Question: 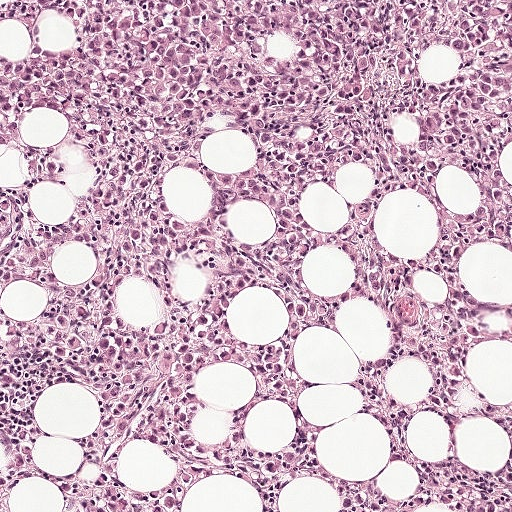
Which magnification is this H&E lymph node field most likely shown at?

Choices:
 (A) about 40×
 (B) about 20×
 (C) about 10×
 (D) about 5×
 (E) about 2.5×

Answer: (C) about 10×
A 0.5-mm field of an H&E-stained sentinel lymph node from a breast-cancer patient (whole-slide image), shown at about 10×.